Question: 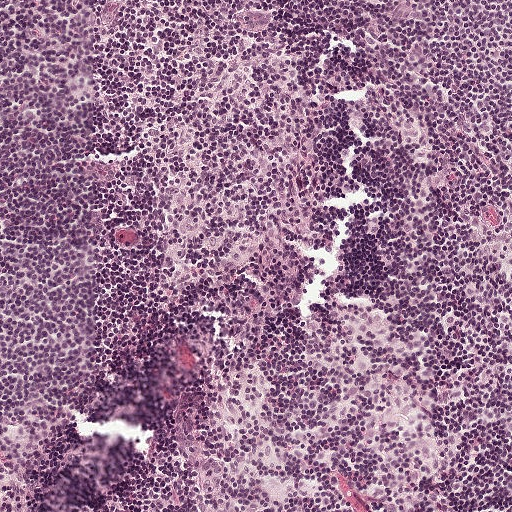
About what magnification does this crop show?

Choices:
 (A) about 5×
 (B) about 20×
 (C) about 2.5×
 (D) about 10×
 (E) about 40×

Answer: (D) about 10×
H&E-stained section of a sentinel lymph node (breast cancer), from a whole-slide image, viewed at about 10×: the field is about 0.5 mm across.